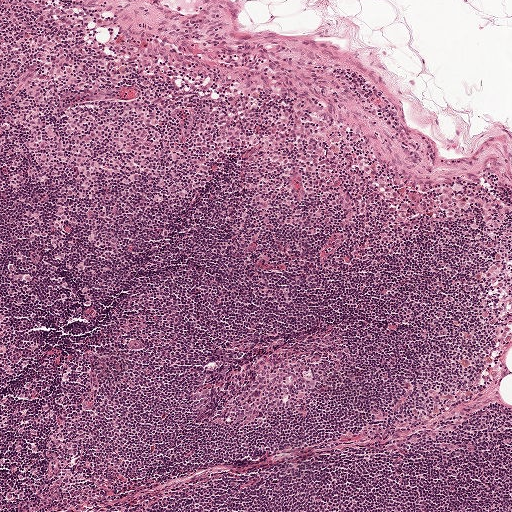
H&E-stained section of a sentinel lymph node (breast cancer), from a whole-slide image, viewed at about 5×: the field is about 1 mm across.